Question: 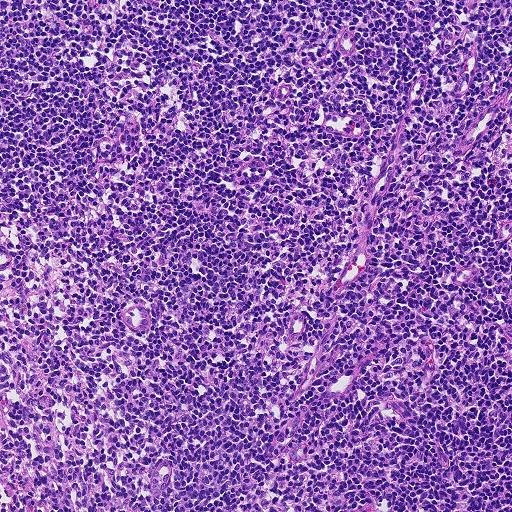
A 0.46-mm field of an H&E-stained sentinel lymph node from a breast-cancer patient (whole-slide image), shown at about 10×.
Estimate the proportion of this field that is metastatic tumour.

Choices:
 (A) about 50% or more
 (B) none: no tumour is outlined
 (C) about 25% to 45%
 (D) about 10% to 20%
 (E) about 5% or less

Answer: (B) none: no tumour is outlined
No metastatic tumour is outlined in this field.